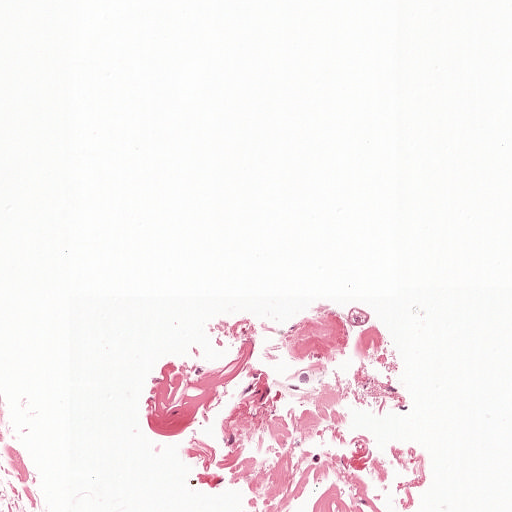
This is a crop of a whole-slide image: an H&E-stained breast-cancer sentinel lymph node section at roughly 10× magnification (the crop spans about 0.5 mm).
The outlined metastatic tumour's edge, as a closed clockwise path of 9 points: (304, 369), (322, 370), (323, 373), (319, 384), (311, 385), (294, 381), (282, 382), (286, 376), (298, 370).
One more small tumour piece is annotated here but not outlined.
Under 5% of the image area is annotated as tumour.